Question: 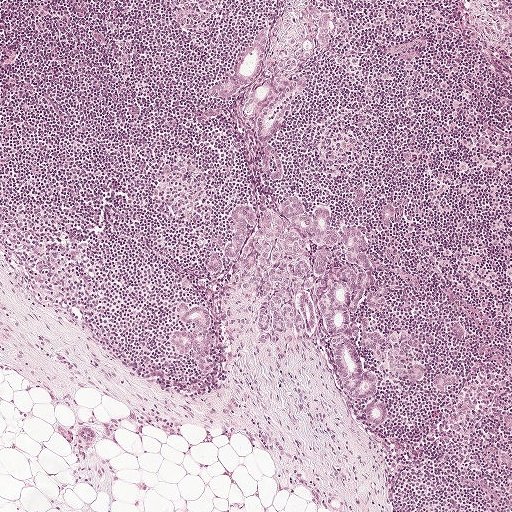
A 1-mm field of an H&E-stained sentinel lymph node from a breast-cancer patient (whole-slide image), shown at about 5×.
Roughly what share of this field is metastatic tumour?

Choices:
 (A) about 5% or less
 (B) about 10% to 20%
 (C) about 25% to 45%
 (D) about 50% or more
 (E) none: no tumour is outlined

Answer: (B) about 10% to 20%
The eight largest tumour regions' boundaries, simplified and listed clockwise, largest first: region 1: (289, 196), (328, 210), (334, 231), (351, 223), (366, 228), (387, 303), (380, 313), (364, 314), (365, 324), (385, 340), (382, 349), (358, 348), (379, 379), (386, 423), (368, 422), (338, 387), (320, 329), (268, 344), (255, 334), (253, 303), (234, 286), (226, 314), (214, 330), (214, 374), (203, 375), (173, 351), (171, 326), (186, 324), (175, 310), (179, 299), (221, 314), (226, 281), (207, 268), (216, 251), (228, 271), (234, 206), (274, 206); region 2: (287, 20), (290, 26), (314, 42), (313, 55), (310, 58), (304, 59), (304, 63), (299, 68), (286, 72), (265, 103), (249, 116), (244, 116), (240, 109), (264, 76), (269, 65), (280, 56), (280, 48), (286, 38), (281, 31), (281, 26); region 3: (259, 26), (267, 30), (268, 41), (262, 54), (261, 65), (254, 86), (247, 93), (225, 102), (209, 94), (209, 90), (232, 74), (238, 61), (243, 56); region 4: (302, 77), (307, 78), (308, 81), (307, 87), (300, 91), (282, 120), (272, 140), (267, 144), (262, 144), (254, 133), (256, 118), (263, 105), (286, 85); region 5: (394, 331), (400, 334), (402, 331), (406, 331), (412, 338), (412, 345), (408, 352), (402, 356), (394, 355), (403, 365), (403, 371), (401, 373), (386, 368), (382, 370), (379, 369), (379, 356), (392, 346), (390, 337); region 6: (313, 8), (326, 9), (334, 17), (331, 48), (327, 50), (316, 46), (315, 33), (310, 32), (311, 17), (309, 14); region 7: (270, 143), (283, 160), (283, 174), (281, 180), (275, 181), (266, 176), (262, 165), (262, 154), (266, 145); region 8: (438, 372), (453, 374), (456, 377), (455, 383), (447, 386), (443, 390), (436, 388), (433, 381), (434, 377).
Region 7 encloses a non-tumour hole of about 20% of its area.
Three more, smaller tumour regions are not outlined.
About 10% of the field is tumour.